This is a crop of a whole-slide image: an H&E-stained breast-cancer sentinel lymph node section at roughly 10× magnification (the crop spans about 0.46 mm).
Image:
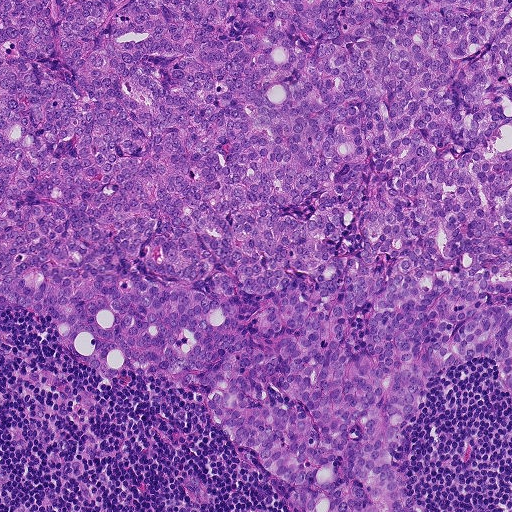
Question:
Which parts of this field are metastatic tumour? Answer with the outline of each region, in pixels.
Answer:
Tumour region outline (a closed clockwise path, crop pixels): (0, 0), (511, 0), (511, 398), (492, 358), (435, 376), (396, 450), (403, 484), (426, 511), (289, 511), (287, 489), (256, 454), (228, 443), (200, 386), (162, 388), (128, 369), (108, 381), (61, 351), (42, 320), (6, 305).
The annotated tumour makes up about 80% of the crop.